H&E-stained section of a sentinel lymph node (breast cancer), from a whole-slide image, viewed at about 20×: the field is about 0.25 mm across.
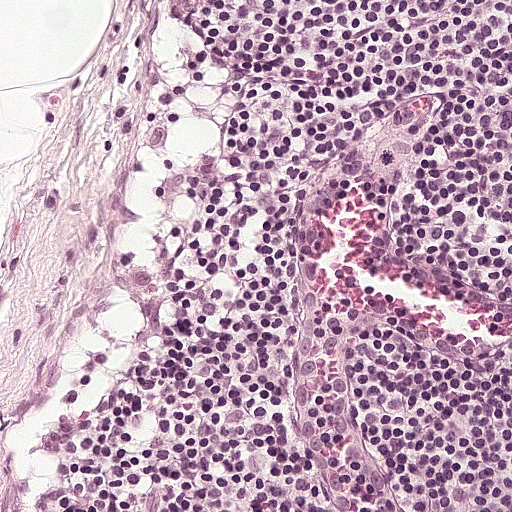
Question: Does this lymph node field contain metastatic tumour?
Answer: No, this field holds no outlined metastasis.